This is a crop of a whole-slide image: an H&E-stained breast-cancer sentinel lymph node section at roughly 2.5× magnification (the crop spans about 2.0 mm).
Image:
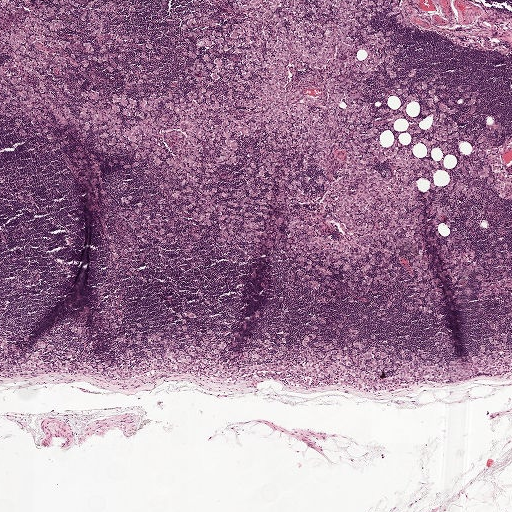
Question:
Does this lymph node field contain metastatic tumour?
Answer:
Yes.
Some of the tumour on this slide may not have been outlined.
Outlines of two tumour regions, largest first (closed clockwise paths, crop pixels): region 1: (38, 0), (218, 0), (230, 9), (228, 0), (398, 0), (376, 23), (400, 72), (489, 146), (488, 185), (435, 230), (471, 250), (475, 284), (441, 311), (383, 275), (310, 288), (270, 253), (200, 226), (132, 149), (71, 129), (41, 143), (0, 119), (0, 32); region 2: (0, 0), (25, 0), (24, 4), (14, 10), (1, 16).
The annotated tumour makes up about 35% of the crop.